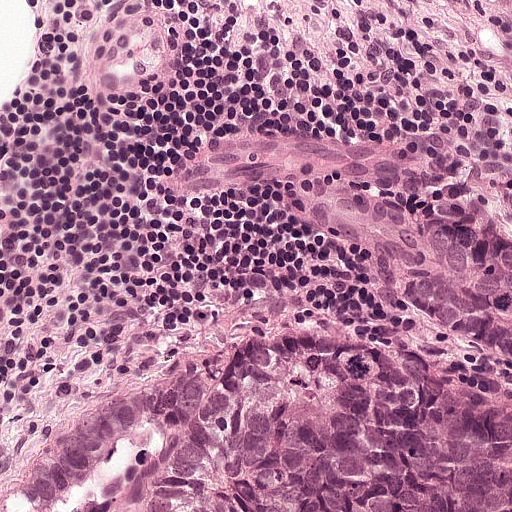
Lymph node section stained with H&E, from a whole-slide image of a breast-cancer sentinel node. Magnification about 20×, about 0.25 mm across the frame.
Outlines of three tumour regions, largest first (closed clockwise paths, crop pixels): region 1: (296, 325), (404, 362), (510, 420), (511, 511), (0, 511), (69, 414), (212, 339); region 2: (422, 109), (485, 164), (511, 162), (511, 372), (369, 298), (314, 234), (283, 214), (169, 189), (176, 144), (226, 125), (358, 128); region 3: (489, 0), (511, 0), (511, 13), (510, 13), (508, 10), (508, 7), (501, 7), (499, 5), (492, 5).
The annotated tumour makes up about 45% of the crop.